A 0.5-mm field of an H&E-stained sentinel lymph node from a breast-cancer patient (whole-slide image), shown at about 10×.
Image:
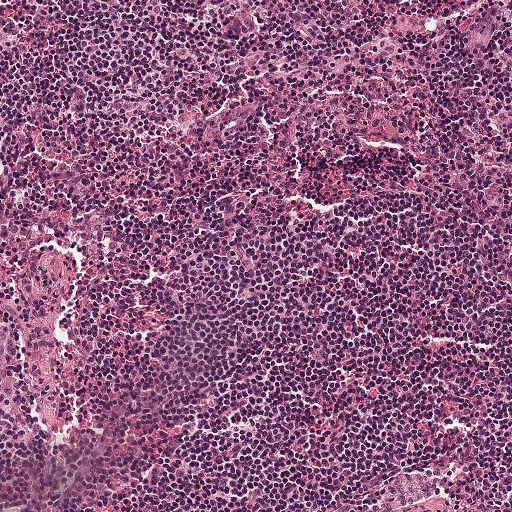
Question:
Does this lymph node field contain metastatic tumour?
Answer:
No. No metastatic tumour is outlined in this field.